Question: 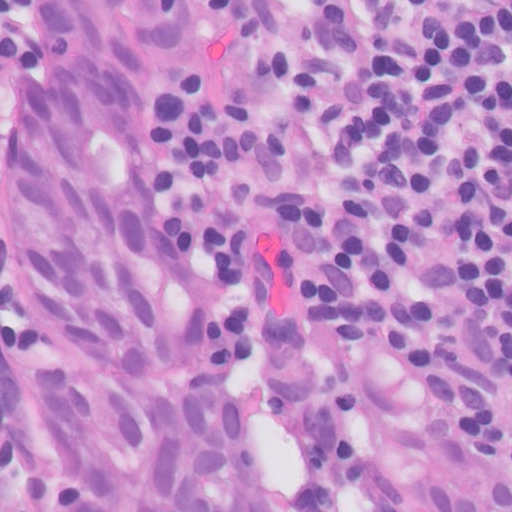
At roughly what magnification is this field shown?

Choices:
 (A) about 5×
 (B) about 20×
 (C) about 2.5×
 (D) about 10×
 (E) about 40×

Answer: (E) about 40×
A 0.13-mm field of an H&E-stained sentinel lymph node from a breast-cancer patient (whole-slide image), shown at about 40×.
The outlined metastatic tumour's edge, as a closed clockwise path of 7 points: (4, 0), (243, 0), (183, 129), (243, 313), (278, 511), (9, 511), (0, 491).
About 45% of this field is tumour.